Question: 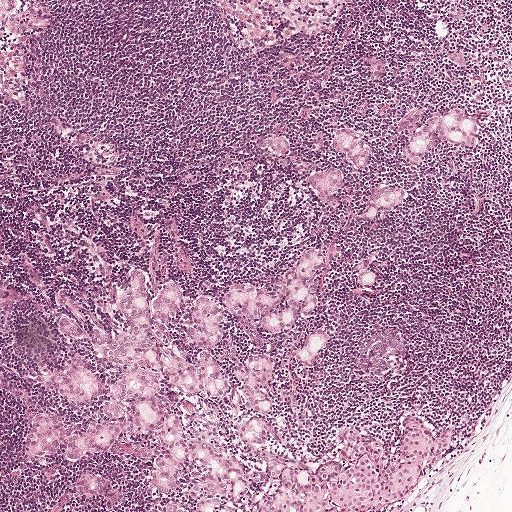
H&E-stained section of a sentinel lymph node (breast cancer), from a whole-slide image, viewed at about 5×: the field is about 1 mm across.
What fraction of the image area is metastatic tumour?

Choices:
 (A) about 50% or more
 (B) about 5% or less
 (C) about 10% to 20%
 (D) none: no tumour is outlined
 (E) about 25% to 45%

Answer: (C) about 10% to 20%
Boundaries of eight metastatic tumour regions, simplified and listed clockwise, largest first: region 1: (306, 250), (325, 258), (324, 307), (268, 351), (266, 451), (305, 467), (354, 427), (386, 462), (405, 421), (456, 432), (408, 494), (371, 511), (164, 511), (189, 507), (193, 477), (153, 494), (144, 470), (160, 451), (138, 434), (76, 462), (24, 453), (33, 414), (75, 431), (102, 409), (52, 397), (48, 376), (71, 363), (116, 376), (53, 315), (113, 338), (128, 274), (180, 280), (172, 345), (183, 351), (205, 291), (228, 366), (258, 336), (220, 289), (276, 290); region 2: (462, 106), (471, 108), (483, 118), (486, 126), (484, 140), (480, 149), (459, 150), (437, 140), (426, 157), (417, 163), (409, 162), (405, 157), (404, 148), (414, 135), (423, 119), (440, 114); region 3: (328, 165), (343, 170), (345, 174), (344, 190), (332, 210), (321, 207), (317, 198), (304, 185), (307, 174); region 4: (345, 126), (366, 136), (372, 157), (372, 165), (370, 170), (367, 172), (354, 169), (342, 151), (329, 143), (336, 129); region 5: (320, 328), (333, 334), (332, 342), (317, 363), (310, 366), (297, 364), (288, 357), (289, 353), (300, 344), (312, 330); region 6: (388, 183), (408, 189), (411, 194), (405, 203), (398, 207), (384, 207), (374, 219), (364, 214), (369, 192); region 7: (278, 134), (287, 138), (291, 142), (292, 147), (288, 157), (271, 153), (262, 148), (260, 143), (262, 137); region 8: (359, 271), (375, 272), (379, 278), (379, 283), (368, 289), (362, 289), (355, 283).
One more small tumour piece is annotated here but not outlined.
About 20% of the field is tumour.